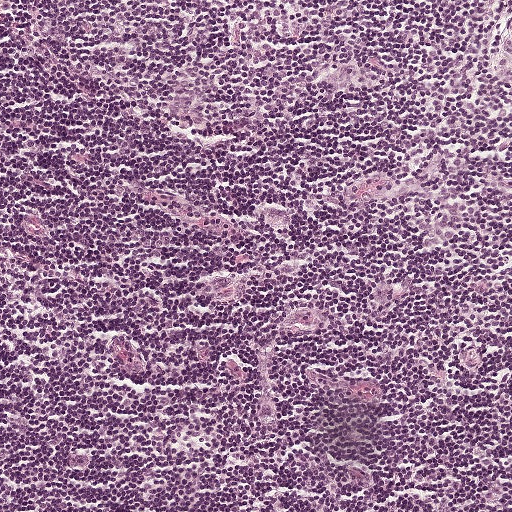
H&E-stained section of a sentinel lymph node (breast cancer), from a whole-slide image, viewed at about 10×: the field is about 0.5 mm across.